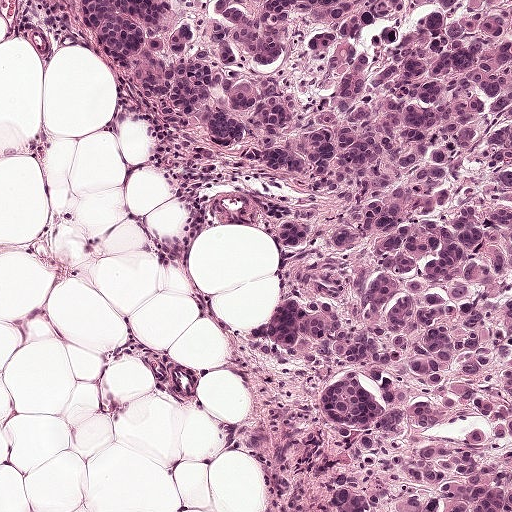
A 0.5-mm field of an H&E-stained sentinel lymph node from a breast-cancer patient (whole-slide image), shown at about 10×.
One metastatic tumour region; its boundary, reduced to 11 corners and listed clockwise: (511, 0), (511, 511), (321, 511), (327, 487), (307, 419), (309, 376), (265, 331), (286, 271), (262, 202), (175, 143), (63, 2).
About 55% of this field is tumour.